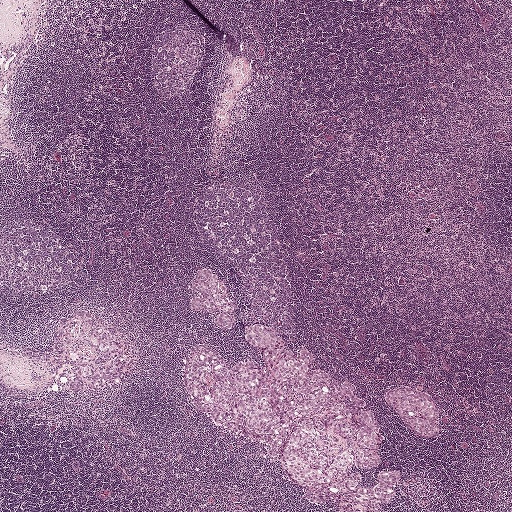
Lymph node section stained with H&E, from a whole-slide image of a breast-cancer sentinel node. Magnification about 2.5×, about 2.0 mm across the frame.
Outlines of four tumour regions, largest first (closed clockwise paths, crop pixels): region 1: (243, 330), (297, 331), (288, 348), (308, 349), (313, 370), (355, 385), (375, 415), (386, 443), (379, 468), (357, 469), (361, 484), (400, 472), (397, 501), (382, 511), (308, 505), (268, 450), (194, 411), (184, 372), (196, 348), (227, 369), (249, 359), (266, 371), (265, 352); region 2: (77, 311), (85, 311), (107, 327), (117, 329), (114, 336), (127, 354), (127, 364), (115, 386), (99, 392), (75, 392), (69, 386), (68, 378), (58, 373), (60, 368), (27, 357), (22, 353), (25, 348), (32, 346), (48, 356), (53, 351), (54, 332), (63, 317); region 3: (410, 387), (428, 393), (441, 414), (439, 419), (436, 420), (441, 429), (441, 435), (431, 439), (424, 439), (408, 430), (394, 409), (385, 402), (385, 392), (393, 389); region 4: (211, 270), (218, 276), (223, 295), (234, 303), (237, 324), (233, 331), (222, 330), (215, 325), (215, 320), (221, 315), (218, 309), (213, 313), (206, 312), (203, 314), (195, 313), (191, 310), (190, 299), (196, 295), (192, 288), (192, 282), (199, 272).
About 10% of this field is tumour.